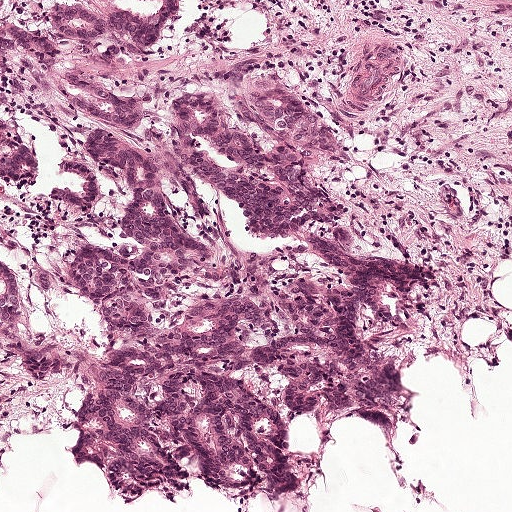
Lymph node section stained with H&E, from a whole-slide image of a breast-cancer sentinel node. Magnification about 10×, about 0.5 mm across the frame.
Question: Describe where the metastatic carcinoma lies in this crop.
Answer: Outlines of four tumour regions, largest first (closed clockwise paths, crop pixels): region 1: (253, 78), (344, 134), (320, 186), (370, 255), (443, 276), (402, 306), (414, 343), (374, 337), (408, 412), (314, 422), (284, 371), (222, 372), (281, 411), (296, 496), (196, 482), (133, 505), (68, 460), (104, 347), (72, 267), (122, 241), (50, 192), (103, 130), (63, 105), (152, 107), (146, 142), (117, 137), (216, 252), (160, 329), (254, 302), (301, 343), (291, 285), (346, 292), (312, 244), (256, 242), (175, 144), (170, 106), (204, 96), (276, 159); region 2: (49, 0), (183, 0), (166, 26), (160, 47), (150, 57), (142, 60), (147, 55), (124, 54), (102, 41), (68, 47), (61, 65), (36, 65), (10, 56), (10, 83), (1, 92), (0, 18), (12, 24), (18, 23); region 3: (0, 259), (8, 268), (12, 281), (11, 298), (22, 323), (36, 340), (46, 345), (60, 363), (61, 380), (50, 383), (31, 383), (24, 381), (16, 375), (0, 352); region 4: (0, 119), (23, 128), (35, 138), (46, 161), (48, 176), (48, 183), (45, 188), (29, 195), (20, 195), (5, 189), (0, 193).
Tumour covers about 40% of the frame.